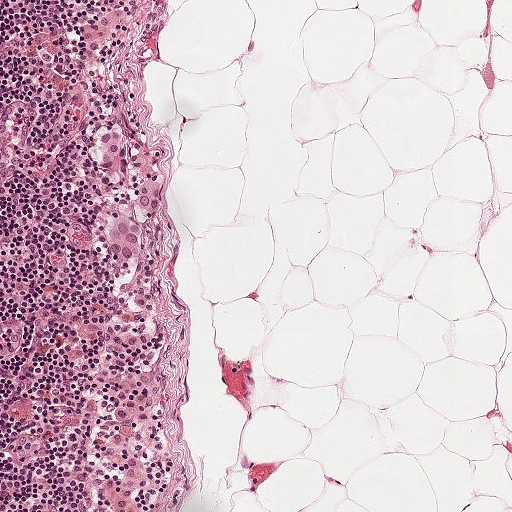
A 0.5-mm field of an H&E-stained sentinel lymph node from a breast-cancer patient (whole-slide image), shown at about 10×.
Question: Does this lymph node field contain metastatic tumour?
Answer: Yes.
Outlines of two tumour regions, largest first (closed clockwise paths, crop pixels): region 1: (126, 117), (129, 132), (128, 156), (133, 167), (164, 180), (165, 196), (160, 211), (152, 215), (139, 212), (134, 203), (132, 189), (126, 179), (118, 175), (98, 174), (87, 163), (86, 158), (94, 139), (104, 124), (113, 118); region 2: (131, 209), (144, 223), (146, 230), (146, 247), (142, 263), (124, 271), (106, 271), (98, 264), (94, 250), (94, 238), (99, 223), (105, 214), (112, 210).
The annotated tumour makes up under 5% of the crop.

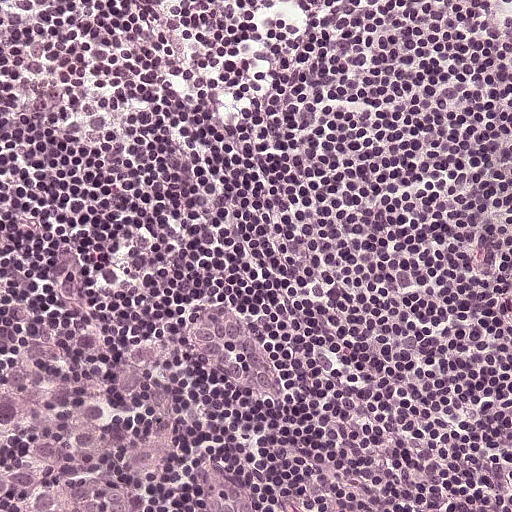
This is a crop of a whole-slide image: an H&E-stained breast-cancer sentinel lymph node section at roughly 20× magnification (the crop spans about 0.25 mm).
Question: Does this lymph node field contain metastatic tumour?
Answer: Yes.
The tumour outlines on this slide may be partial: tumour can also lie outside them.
The outlined metastatic tumour's edge, as a closed clockwise path of 5 points: (53, 277), (126, 314), (259, 510), (0, 511), (0, 279).
The annotated tumour makes up about 15% of the crop.

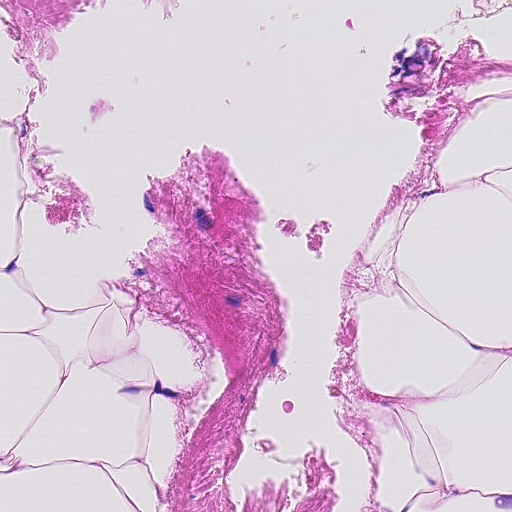
H&E-stained section of a sentinel lymph node (breast cancer), from a whole-slide image, viewed at about 20×: the field is about 0.23 mm across.
Question: Does this lymph node field contain metastatic tumour?
Answer: No, this field holds no outlined metastasis.

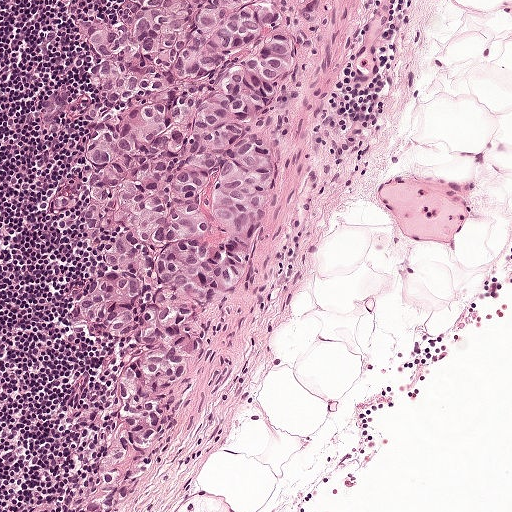
This is a crop of a whole-slide image: an H&E-stained breast-cancer sentinel lymph node section at roughly 10× magnification (the crop spans about 0.5 mm).
Question: Does this lymph node field contain metastatic tumour?
Answer: Yes.
One metastatic tumour region; its boundary, reduced to 15 corners and listed clockwise: (116, 0), (320, 0), (255, 230), (196, 330), (175, 422), (130, 511), (68, 511), (130, 365), (82, 318), (91, 240), (52, 200), (86, 163), (80, 146), (98, 74), (90, 37).
About 30% of the image area is annotated as tumour.